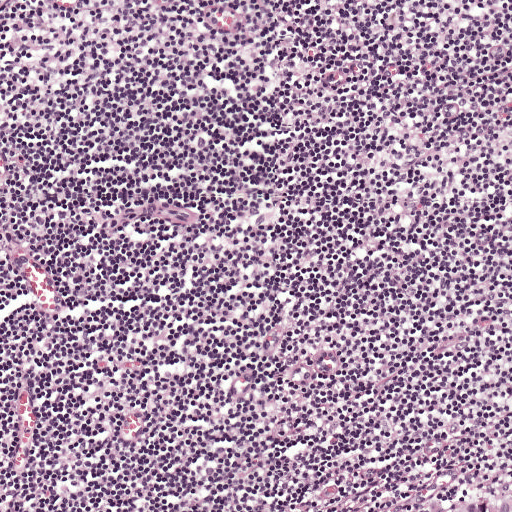
This is a crop of a whole-slide image: an H&E-stained breast-cancer sentinel lymph node section at roughly 10× magnification (the crop spans about 0.5 mm).
Metastatic tumour outline, simplified to 6 points and listed clockwise in crop pixels (x, y): (511, 477), (511, 511), (419, 511), (435, 502), (481, 480), (500, 480).
The annotated tumour makes up under 5% of the crop.